Image:
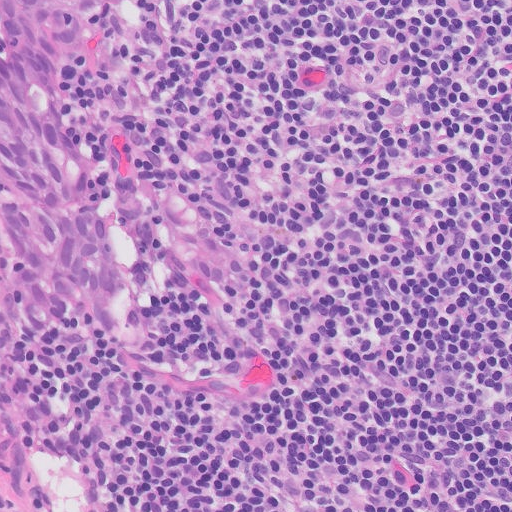
H&E-stained section of a sentinel lymph node (breast cancer), from a whole-slide image, viewed at about 20×: the field is about 0.26 mm across.
Question:
Outline the metastatic carcinoma in this image, as closed paths of (x, y) pixel coordinates.
Answer:
One metastatic tumour region; its boundary, reduced to 11 corners and listed clockwise: (0, 0), (105, 0), (106, 27), (76, 84), (120, 240), (124, 270), (116, 300), (102, 328), (70, 336), (10, 317), (0, 298).
About 15% of this field is tumour.